This is a crop of a whole-slide image: an H&E-stained breast-cancer sentinel lymph node section at roughly 2.5× magnification (the crop spans about 1.9 mm).
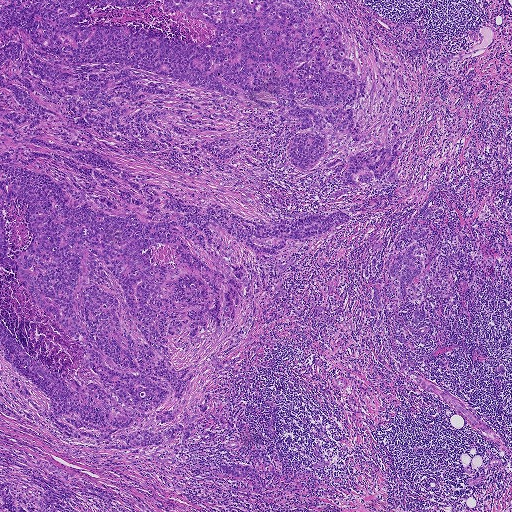
Boundaries of six metastatic tumour regions, simplified and listed clockwise, largest first: region 1: (0, 0), (323, 0), (371, 65), (364, 131), (390, 148), (395, 122), (398, 149), (408, 142), (396, 177), (342, 198), (351, 222), (314, 241), (284, 298), (265, 299), (195, 382), (184, 407), (230, 386), (214, 399), (243, 432), (213, 425), (211, 442), (66, 465), (131, 508), (0, 511); region 2: (414, 243), (417, 244), (413, 254), (421, 258), (422, 269), (407, 285), (407, 296), (403, 303), (398, 281), (390, 276), (389, 264), (395, 255); region 3: (219, 464), (248, 465), (256, 470), (262, 478), (261, 483), (256, 483), (238, 479), (225, 473), (221, 470); region 4: (376, 285), (379, 287), (380, 291), (381, 294), (380, 302), (382, 305), (382, 308), (377, 313), (376, 316), (381, 321), (380, 325), (377, 326), (375, 323), (375, 319), (370, 313), (369, 310), (373, 303), (372, 300), (372, 296), (374, 292), (371, 289), (373, 286); region 5: (420, 226), (423, 226), (425, 228), (426, 234), (426, 237), (423, 238), (417, 239), (404, 238), (402, 236), (401, 234), (402, 227), (408, 228), (414, 230); region 6: (432, 190), (433, 193), (428, 205), (430, 211), (425, 219), (422, 220), (420, 219), (418, 216), (418, 210), (419, 207), (424, 204), (429, 191).
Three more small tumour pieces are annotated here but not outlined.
About 55% of this field is tumour.